A 1.9-mm field of an H&E-stained sentinel lymph node from a breast-cancer patient (whole-slide image), shown at about 2.5×.
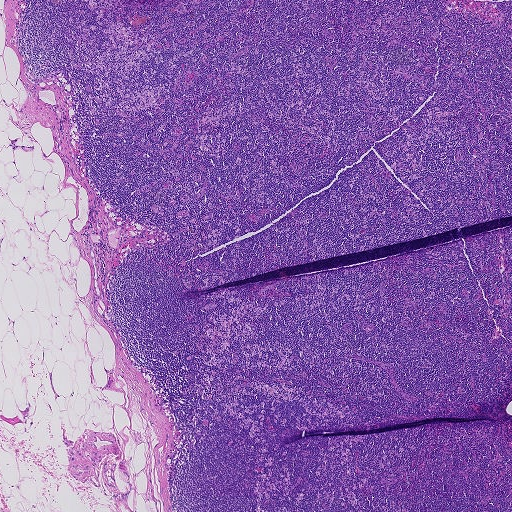
Question: Is there metastatic carcinoma in this field?
Answer: No, this field holds no outlined metastasis.